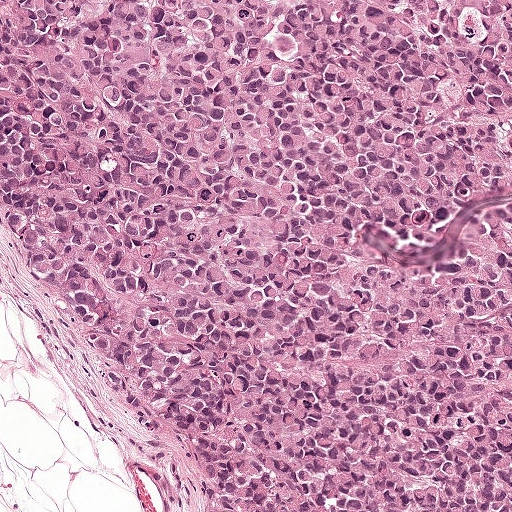
This is a crop of a whole-slide image: an H&E-stained breast-cancer sentinel lymph node section at roughly 10× magnification (the crop spans about 0.5 mm).
Tumour region outline (a closed clockwise path, crop pixels): (0, 0), (511, 0), (511, 511), (160, 511), (115, 403), (1, 255).
About 90% of this field is tumour.